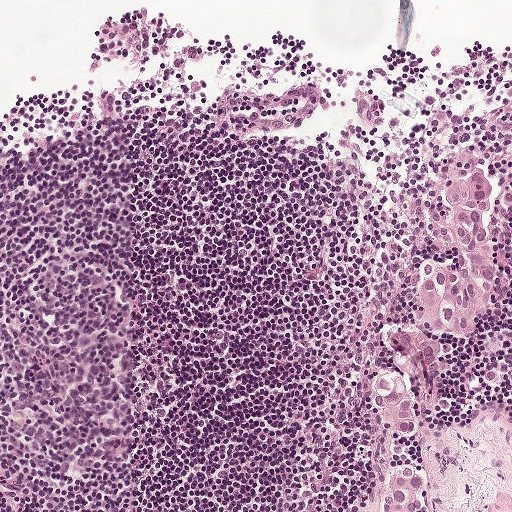
Lymph node section stained with H&E, from a whole-slide image of a breast-cancer sentinel node. Magnification about 10×, about 0.5 mm across the frame.
Question: Does this lymph node field contain metastatic tumour?
Answer: Yes.
Metastatic tumour outline, simplified to 22 points and listed clockwise in crop pixels (x, y): (484, 166), (496, 185), (485, 217), (491, 308), (478, 336), (444, 350), (448, 382), (440, 398), (408, 437), (392, 446), (394, 461), (421, 476), (419, 511), (379, 511), (371, 392), (379, 371), (391, 364), (388, 337), (411, 325), (425, 250), (437, 240), (438, 183).
The annotated tumour makes up about 5% of the crop.